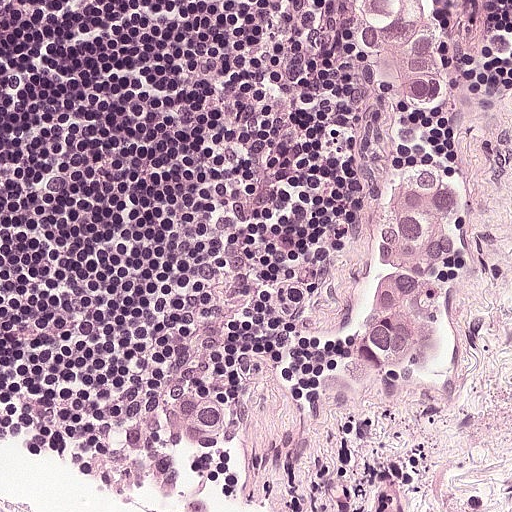
A 0.25-mm field of an H&E-stained sentinel lymph node from a breast-cancer patient (whole-slide image), shown at about 20×.
One metastatic tumour region; its boundary, reduced to 17 corners and listed clockwise: (507, 0), (482, 46), (461, 54), (434, 103), (396, 126), (400, 158), (454, 187), (450, 284), (420, 366), (404, 380), (364, 374), (352, 346), (374, 246), (372, 160), (355, 102), (354, 18), (361, 2).
About 10% of the image area is annotated as tumour.